H&E-stained section of a sentinel lymph node (breast cancer), from a whole-slide image, viewed at about 20×: the field is about 0.23 mm across.
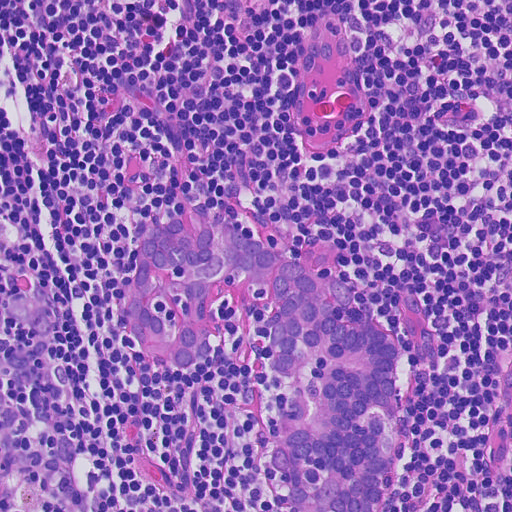
One metastatic tumour region; its boundary, reduced to 21 corners and listed clockwise: (200, 202), (336, 278), (400, 344), (402, 434), (379, 511), (296, 511), (285, 477), (268, 465), (277, 413), (292, 387), (266, 362), (274, 348), (266, 282), (235, 270), (218, 280), (209, 318), (217, 347), (179, 370), (139, 348), (122, 322), (148, 233).
About 15% of this field is tumour.